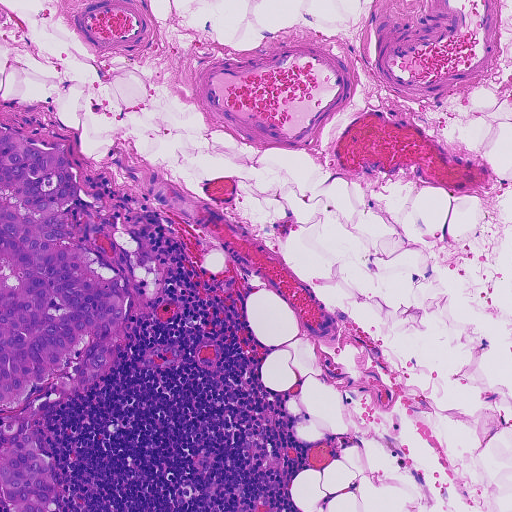
Lymph node section stained with H&E, from a whole-slide image of a breast-cancer sentinel node. Magnification about 10×, about 0.46 mm across the frame.
Boundaries of two metastatic tumour regions, simplified and listed clockwise, largest first: region 1: (0, 126), (38, 148), (62, 148), (80, 186), (74, 203), (60, 215), (66, 236), (56, 244), (82, 246), (88, 265), (106, 280), (117, 277), (123, 312), (113, 359), (96, 380), (76, 388), (74, 358), (43, 385), (34, 382), (26, 403), (0, 408); region 2: (27, 432), (37, 440), (50, 462), (55, 486), (46, 511), (9, 511), (2, 500), (3, 491), (0, 485), (0, 454), (14, 434).
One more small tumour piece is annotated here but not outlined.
The annotated tumour makes up about 10% of the crop.